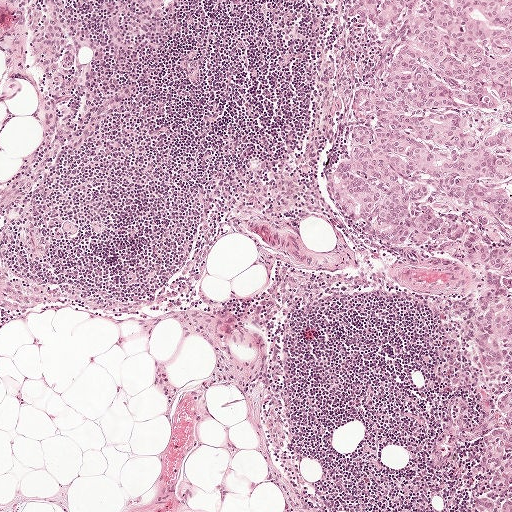
Lymph node section stained with H&E, from a whole-slide image of a breast-cancer sentinel node. Magnification about 5×, about 1 mm across the frame.
Tumour region outline (a closed clockwise path, crop pixels): (356, 0), (511, 0), (511, 511), (475, 508), (492, 490), (484, 439), (460, 444), (445, 468), (429, 461), (451, 426), (447, 403), (464, 402), (465, 429), (482, 416), (482, 362), (452, 312), (479, 296), (480, 271), (392, 252), (330, 202), (355, 93), (387, 44), (382, 30), (346, 12).
About 20% of this field is tumour.